A 2.0-mm field of an H&E-stained sentinel lymph node from a breast-cancer patient (whole-slide image), shown at about 2.5×.
Image:
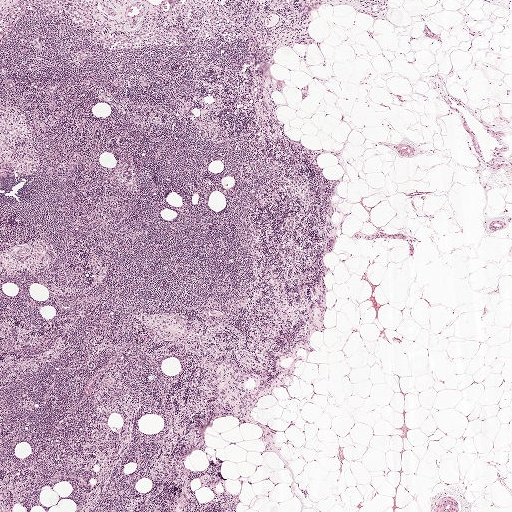
Question:
Is any metastatic breast cancer visible in this crop?
Answer:
No: no metastatic tumour is outlined anywhere in this field.